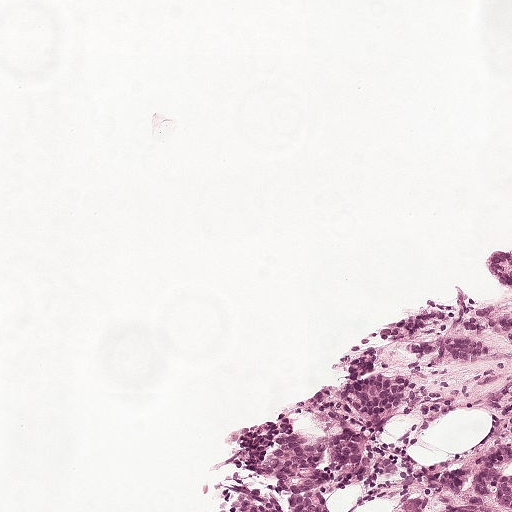
This is a crop of a whole-slide image: an H&E-stained breast-cancer sentinel lymph node section at roughly 10× magnification (the crop spans about 0.5 mm).
Metastatic tumour is annotated in this field.
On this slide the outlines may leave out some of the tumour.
Metastatic tumour outline, simplified to 6 points and listed clockwise in crop pixels (x, y): (510, 207), (511, 511), (175, 511), (211, 474), (404, 357), (489, 250).
The annotated tumour makes up about 15% of the crop.